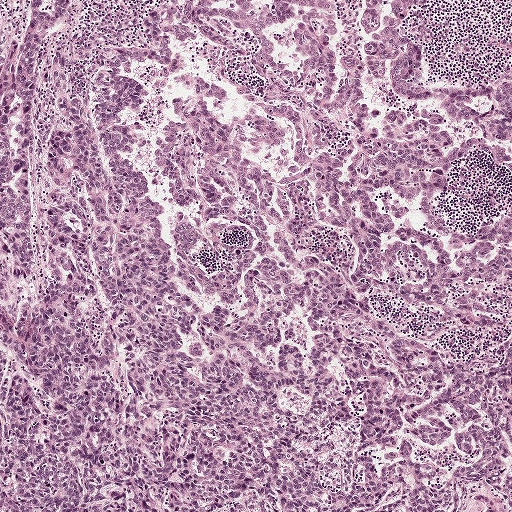
A 1-mm field of an H&E-stained sentinel lymph node from a breast-cancer patient (whole-slide image), shown at about 5×.
Metastatic tumour is annotated in this field.
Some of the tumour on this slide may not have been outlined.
Outlines of five tumour regions, largest first (closed clockwise paths, crop pixels): region 1: (52, 123), (72, 131), (73, 177), (92, 235), (95, 279), (119, 326), (120, 420), (114, 465), (95, 510), (0, 511), (0, 295), (12, 309), (22, 309), (43, 276), (36, 159); region 2: (358, 46), (368, 78), (369, 98), (459, 120), (511, 154), (511, 174), (484, 155), (460, 158), (447, 191), (436, 201), (453, 222), (452, 236), (448, 239), (437, 237), (412, 204), (382, 188), (367, 191), (354, 183), (350, 167), (363, 137), (342, 56); region 3: (511, 223), (511, 297), (455, 271), (454, 259), (459, 252), (481, 233), (501, 229); region 4: (511, 323), (511, 446), (507, 439), (493, 429), (479, 405), (482, 404), (484, 399), (486, 365), (496, 358), (500, 344); region 5: (511, 468), (511, 509), (508, 502), (505, 500), (504, 500), (504, 484), (506, 477).
The annotated tumour makes up about 20% of the crop.